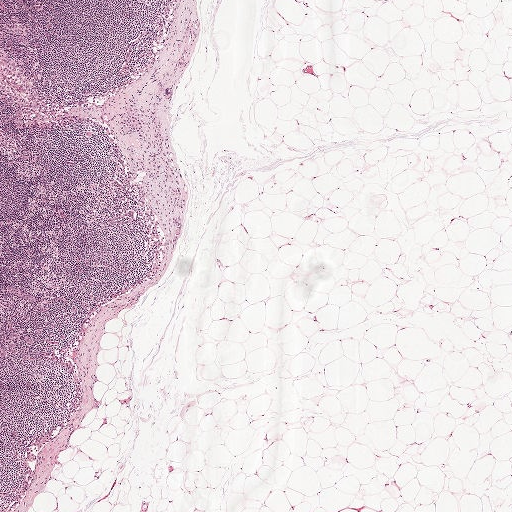
Lymph node section stained with H&E, from a whole-slide image of a breast-cancer sentinel node. Magnification about 2.5×, about 2.0 mm across the frame.
The outlined metastatic tumour's edge, as a closed clockwise path of 23 points: (128, 107), (140, 112), (149, 126), (166, 132), (169, 154), (177, 165), (184, 201), (181, 210), (173, 210), (175, 223), (168, 246), (161, 228), (152, 228), (152, 223), (159, 220), (159, 212), (145, 192), (145, 174), (137, 162), (142, 155), (142, 143), (117, 131), (119, 116).
Tumour covers under 5% of the frame.